H&E-stained section of a sentinel lymph node (breast cancer), from a whole-slide image, viewed at about 5×: the field is about 0.93 mm across.
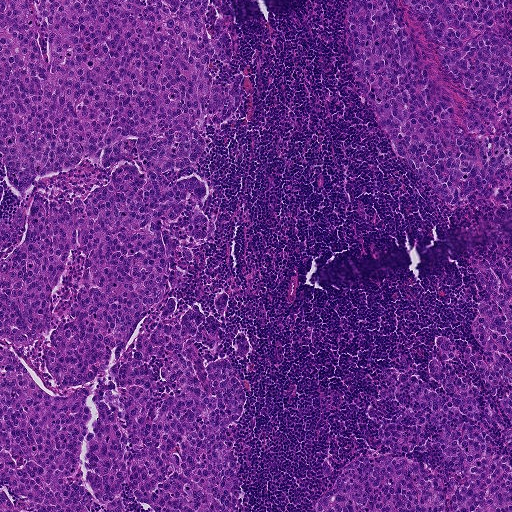
Boundaries of eight metastatic tumour regions, simplified and listed clockwise, largest first: region 1: (0, 0), (38, 22), (34, 0), (210, 0), (232, 55), (211, 86), (244, 79), (161, 174), (206, 192), (171, 233), (196, 207), (216, 228), (149, 312), (220, 321), (225, 292), (227, 306), (212, 347), (192, 341), (243, 382), (238, 511), (156, 511), (125, 482), (122, 504), (0, 511); region 2: (350, 0), (397, 0), (437, 80), (457, 102), (467, 102), (444, 73), (422, 18), (403, 1), (511, 0), (511, 214), (497, 217), (498, 207), (488, 198), (446, 206), (395, 152), (355, 76), (346, 24); region 3: (434, 336), (456, 345), (461, 356), (448, 361), (479, 388), (483, 411), (485, 406), (501, 414), (504, 428), (460, 421), (489, 434), (511, 464), (511, 511), (306, 511), (335, 486), (343, 467), (365, 455), (419, 462), (463, 483), (431, 444), (443, 429), (428, 420), (423, 424), (430, 441), (417, 452), (386, 448), (378, 432), (384, 421), (399, 418), (397, 400), (380, 395), (390, 367), (419, 378), (445, 400), (428, 370), (431, 358), (443, 366); region 4: (511, 236), (511, 385), (498, 385), (494, 396), (489, 394), (480, 377), (470, 370), (464, 358), (468, 343), (481, 353), (483, 351), (471, 330), (480, 304), (490, 297), (473, 271), (470, 273), (466, 268), (469, 262), (467, 251), (492, 247); region 5: (244, 333), (248, 339), (248, 354), (242, 357), (237, 351), (234, 341), (236, 334); region 6: (509, 391), (511, 391), (511, 421), (502, 406), (501, 400), (504, 395); region 7: (511, 428), (511, 447), (504, 444), (501, 439), (503, 433); region 8: (324, 460), (326, 461), (333, 469), (332, 476), (324, 476), (321, 469), (322, 462).
About 60% of this field is tumour.